A 0.26-mm field of an H&E-stained sentinel lymph node from a breast-cancer patient (whole-slide image), shown at about 20×.
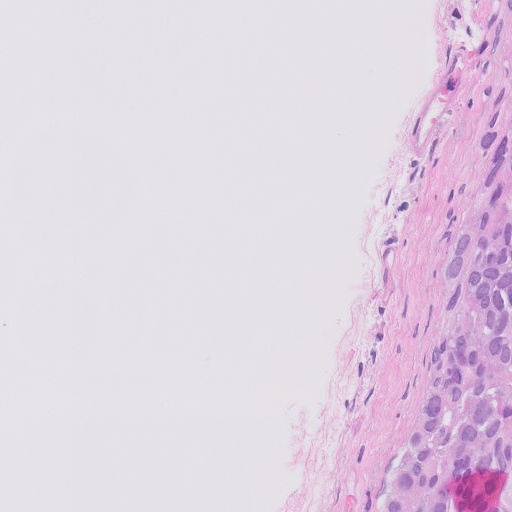
The outlined metastatic tumour's edge, as a closed clockwise path of 8 points: (511, 37), (511, 511), (373, 511), (442, 320), (448, 257), (460, 218), (487, 188), (480, 108).
Tumour covers about 10% of the frame.